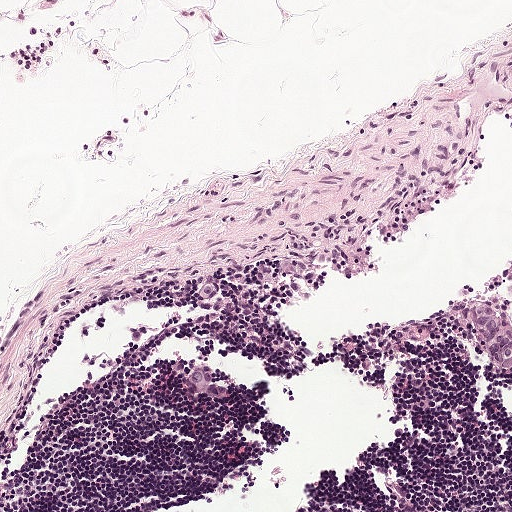
H&E-stained section of a sentinel lymph node (breast cancer), from a whole-slide image, viewed at about 10×: the field is about 0.5 mm across.
The outlined metastatic tumour's edge, as a closed clockwise path of 12 points: (484, 296), (511, 310), (511, 366), (510, 366), (503, 365), (491, 356), (491, 352), (481, 337), (474, 321), (470, 316), (470, 306), (475, 299).
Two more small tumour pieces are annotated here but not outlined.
The annotated tumour makes up under 5% of the crop.